Image:
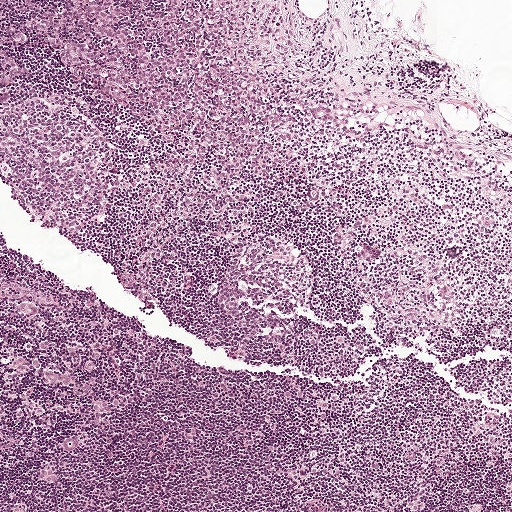
This is a crop of a whole-slide image: an H&E-stained breast-cancer sentinel lymph node section at roughly 5× magnification (the crop spans about 1 mm).
Question:
Where is the metastatic tumour in this field? Give each region's outline as (x, y) pixel points.
Answer:
One metastatic tumour region; its boundary, reduced to 13 corners and listed clockwise: (48, 0), (239, 0), (229, 31), (238, 54), (319, 96), (337, 122), (317, 124), (251, 155), (230, 151), (208, 131), (148, 126), (53, 68), (34, 23).
About 10% of the image area is annotated as tumour.